A 0.5-mm field of an H&E-stained sentinel lymph node from a breast-cancer patient (whole-slide image), shown at about 10×.
Question: 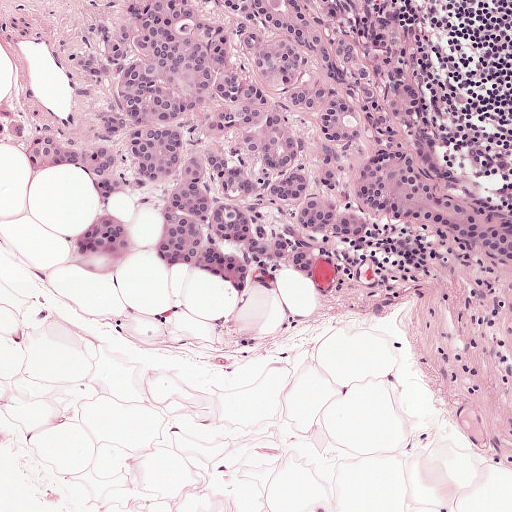
Roughly what share of this field is metastatic tumour?

Choices:
 (A) about 50% or more
 (B) about 25% to 45%
 (C) none: no tumour is outlined
 (D) about 5% or less
 (E) about 10% to 20%

Answer: (B) about 25% to 45%
Tumour region outline (a closed clockwise path, crop pixels): (335, 0), (348, 39), (378, 84), (413, 84), (419, 100), (393, 119), (395, 137), (380, 147), (366, 141), (364, 125), (347, 152), (339, 186), (326, 191), (320, 181), (325, 146), (316, 131), (318, 114), (292, 110), (260, 80), (233, 14), (221, 2).
One more annotated tumour region covers about 20% of the frame and lies mostly in its top half.
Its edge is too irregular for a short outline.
About 25% of the field is tumour.